Question: 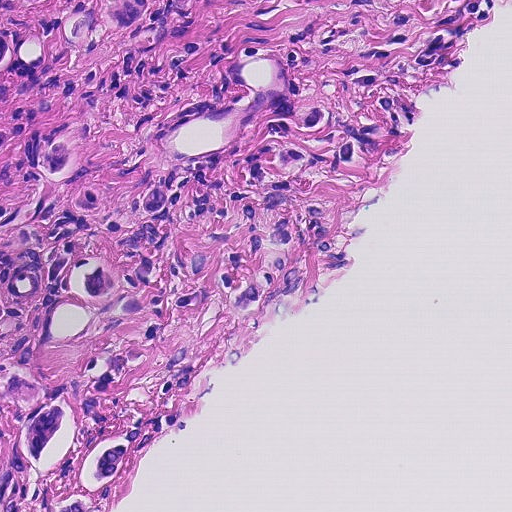
H&E-stained section of a sentinel lymph node (breast cancer), from a whole-slide image, viewed at about 20×: the field is about 0.23 mm across.
What fraction of the image area is metastatic tumour?

Choices:
 (A) about 5% or less
 (B) none: no tumour is outlined
 (C) about 10% to 20%
 (D) about 50% or more
 (E) about 25% to 45%

Answer: (D) about 50% or more
About 65% of the field is tumour.
Metastatic tumour outline, simplified to 12 points and listed clockwise in crop pixels (x, y): (0, 0), (510, 0), (474, 34), (471, 57), (442, 96), (420, 105), (416, 151), (348, 279), (150, 448), (136, 494), (118, 508), (0, 511).